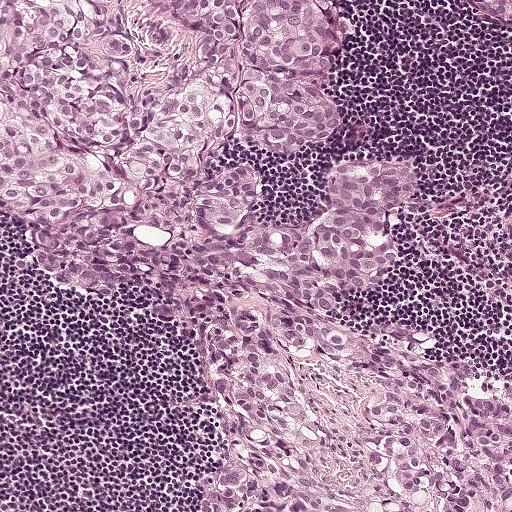
Lymph node section stained with H&E, from a whole-slide image of a breast-cancer sentinel node. Magnification about 10×, about 0.5 mm across the frame.
Question: Is any metastatic breast cancer visible in this crop?
Answer: Yes.
Two metastatic tumour regions, each outlined as a closed clockwise path in crop pixels (x, y), largest first: region 1: (0, 0), (346, 0), (360, 48), (337, 68), (339, 140), (304, 165), (246, 154), (260, 212), (320, 230), (358, 164), (418, 168), (407, 280), (350, 296), (338, 320), (415, 333), (511, 400), (511, 511), (208, 511), (212, 365), (50, 296), (24, 230), (0, 220); region 2: (455, 0), (511, 0), (511, 34), (497, 28).
The annotated tumour makes up about 60% of the crop.